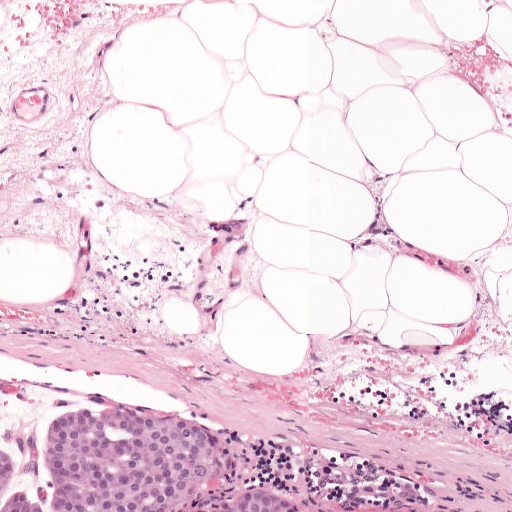
A 0.5-mm field of an H&E-stained sentinel lymph node from a breast-cancer patient (whole-slide image), shown at about 10×.
Metastatic tumour outline, simplified to 9 points and listed clockwise in crop pixels (x, y): (0, 398), (37, 418), (68, 402), (121, 403), (226, 432), (258, 474), (305, 496), (364, 511), (0, 511).
Tumour covers about 10% of the frame.